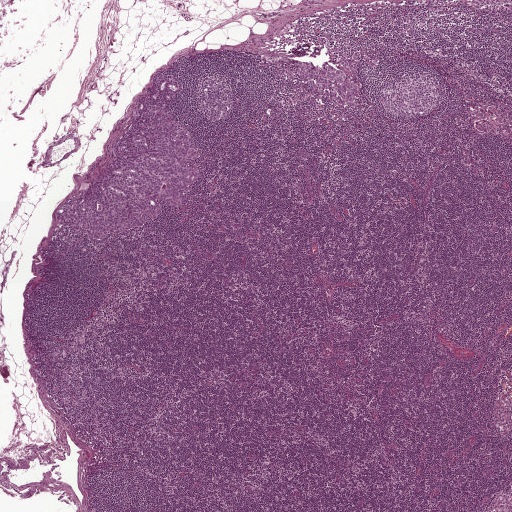
H&E-stained section of a sentinel lymph node (breast cancer), from a whole-slide image, viewed at about 2.5×: the field is about 2.0 mm across.
Two metastatic tumour regions, each outlined as a closed clockwise path in crop pixels (x, y), largest first: region 1: (170, 74), (183, 84), (174, 103), (167, 105), (191, 128), (200, 151), (199, 178), (190, 200), (177, 208), (157, 199), (163, 212), (156, 220), (108, 239), (99, 242), (71, 235), (58, 241), (52, 232), (58, 209), (92, 190), (112, 160), (113, 142), (125, 134), (136, 101), (158, 75); region 2: (357, 50), (364, 54), (366, 50), (376, 59), (374, 60), (375, 68), (366, 65), (360, 58), (357, 77), (359, 105), (350, 107), (324, 98), (315, 100), (306, 84), (289, 80), (278, 68), (262, 59), (265, 55), (282, 55), (310, 60), (318, 66), (326, 61), (352, 77), (340, 58).
About 5% of this field is tumour.